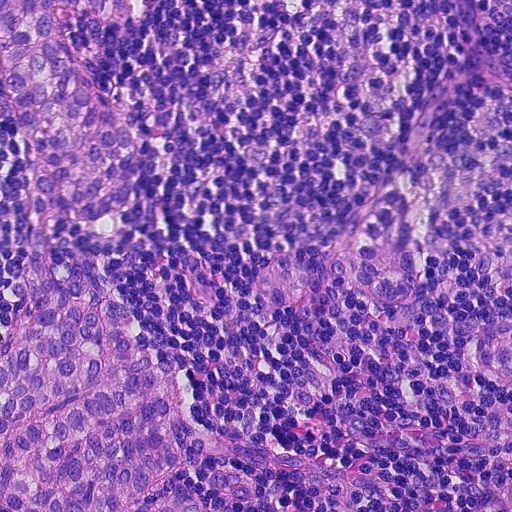
A 0.23-mm field of an H&E-stained sentinel lymph node from a breast-cancer patient (whole-slide image), shown at about 20×.
Boundaries of two metastatic tumour regions, simplified and listed clockwise, largest first: region 1: (0, 0), (143, 0), (142, 20), (107, 34), (66, 28), (82, 64), (136, 117), (139, 156), (128, 230), (113, 248), (74, 232), (82, 252), (114, 273), (221, 440), (295, 464), (202, 459), (165, 474), (138, 511), (0, 511), (0, 348), (28, 272); region 2: (511, 490), (511, 511), (479, 511), (495, 498).
The annotated tumour makes up about 25% of the crop.